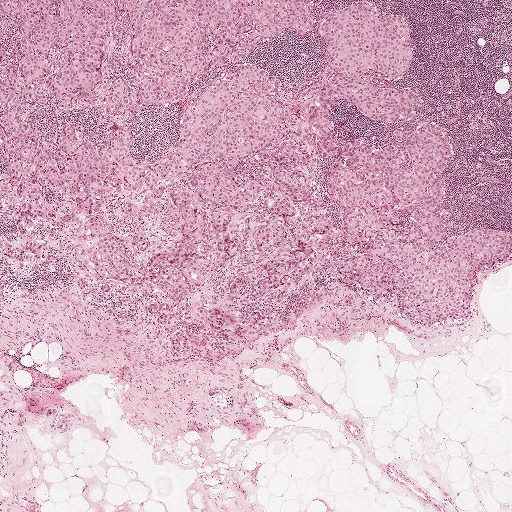
Lymph node section stained with H&E, from a whole-slide image of a breast-cancer sentinel node. Magnification about 2.5×, about 2.0 mm across the frame.
Question: Is any metastatic breast cancer visible in this crop?
Answer: Yes.
Outlines of three tumour regions, largest first (closed clockwise paths, crop pixels): region 1: (0, 0), (312, 0), (301, 35), (127, 116), (152, 162), (198, 83), (322, 76), (322, 17), (366, 0), (412, 49), (373, 82), (418, 99), (332, 96), (335, 133), (408, 167), (395, 126), (438, 124), (443, 238), (511, 253), (471, 314), (413, 324), (339, 278), (367, 237), (313, 147), (308, 164), (333, 225), (278, 303), (226, 284), (276, 244), (164, 324), (150, 281), (102, 290), (89, 260), (75, 287), (82, 211), (22, 269); region 2: (209, 307), (217, 307), (222, 311), (226, 318), (225, 325), (233, 331), (233, 338), (228, 339), (222, 334), (212, 331), (207, 320); region 3: (177, 328), (179, 328), (185, 331), (187, 338), (187, 344), (184, 346), (182, 345), (181, 340), (179, 338), (180, 345), (178, 349), (176, 349), (173, 348), (170, 344), (170, 340), (170, 334).
Region 1 encloses four non-tumour holes totalling about 5% of its area.
Tumour covers about 40% of the frame.